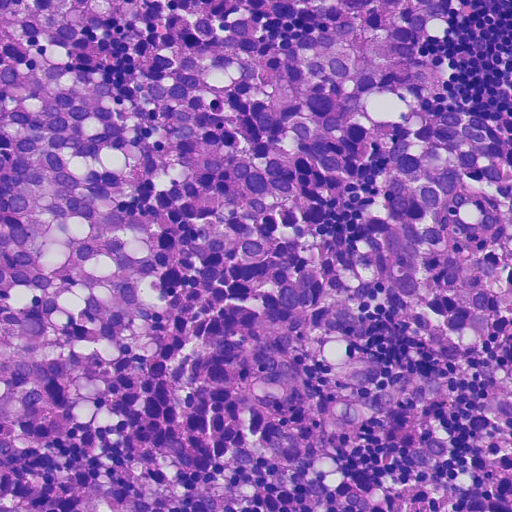
This is a crop of a whole-slide image: an H&E-stained breast-cancer sentinel lymph node section at roughly 20× magnification (the crop spans about 0.23 mm).
Three metastatic tumour regions, each outlined as a closed clockwise path in crop pixels (x, y), largest first: region 1: (0, 0), (455, 0), (425, 49), (446, 55), (454, 101), (488, 111), (511, 134), (511, 373), (438, 346), (373, 283), (364, 312), (396, 397), (341, 456), (332, 494), (261, 450), (245, 414), (205, 401), (198, 362), (213, 324), (144, 366), (114, 411), (40, 444), (0, 500); region 2: (511, 449), (511, 511), (445, 511), (476, 492), (494, 460); region 3: (114, 496), (151, 509), (154, 511), (59, 511), (76, 502).
About 75% of the image area is annotated as tumour.